This is a crop of a whole-slide image: an H&E-stained breast-cancer sentinel lymph node section at roughly 20× magnification (the crop spans about 0.23 mm).
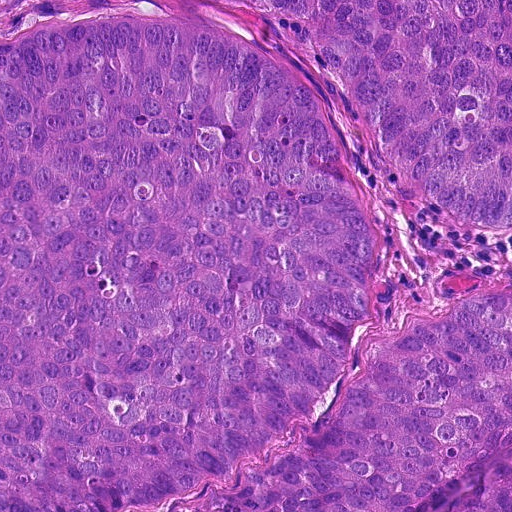
Two metastatic tumour regions, each outlined as a closed clockwise path in crop pixels (x, y), largest first: region 1: (107, 20), (172, 20), (236, 37), (312, 98), (385, 248), (385, 281), (356, 340), (511, 285), (511, 511), (202, 511), (293, 452), (340, 378), (236, 462), (148, 506), (0, 511), (0, 43); region 2: (224, 0), (511, 0), (511, 231), (490, 234), (434, 206), (390, 157), (299, 20).
About 85% of this field is tumour.